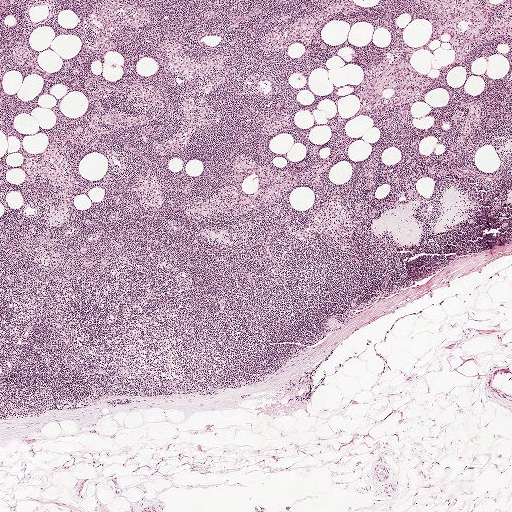
H&E-stained section of a sentinel lymph node (breast cancer), from a whole-slide image, viewed at about 2.5×: the field is about 2.0 mm across.
Question: Is any metastatic breast cancer visible in this crop?
Answer: No: no metastatic tumour is outlined anywhere in this field.